Question: 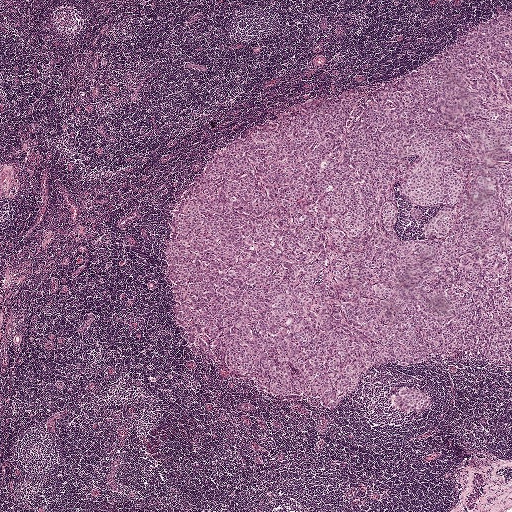
A 2.0-mm field of an H&E-stained sentinel lymph node from a breast-cancer patient (whole-slide image), shown at about 2.5×.
What fraction of the image area is metastatic tumour?

Choices:
 (A) about 50% or more
 (B) about 25% to 45%
 (C) none: no tumour is outlined
 (D) about 10% to 20%
 (E) about 5% or less

Answer: (B) about 25% to 45%
About 35% of the field is tumour.
Boundaries of two metastatic tumour regions, simplified and listed clockwise, largest first: region 1: (511, 9), (511, 365), (468, 354), (378, 362), (338, 407), (268, 394), (192, 350), (176, 325), (169, 209), (209, 156), (276, 112), (388, 78); region 2: (404, 387), (415, 388), (428, 392), (429, 401), (426, 410), (401, 410), (394, 407), (391, 403), (393, 394).